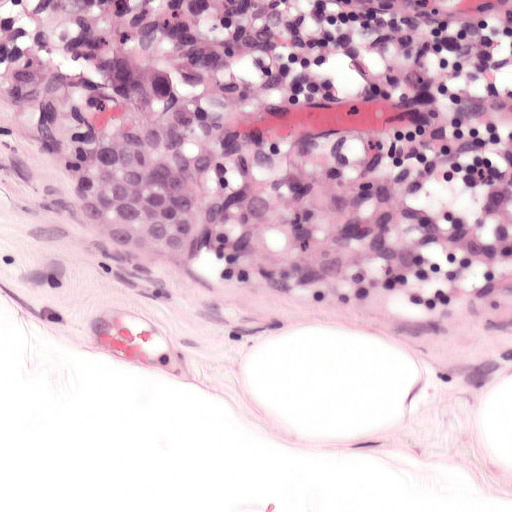
Lymph node section stained with H&E, from a whole-slide image of a breast-cancer sentinel node. Magnification about 20×, about 0.25 mm across the frame.
Tumour region outline (a closed clockwise path, crop pixels): (160, 116), (205, 132), (228, 177), (218, 232), (180, 270), (131, 280), (84, 256), (66, 206), (76, 154), (111, 119).
Tumour covers about 10% of the frame.